Image:
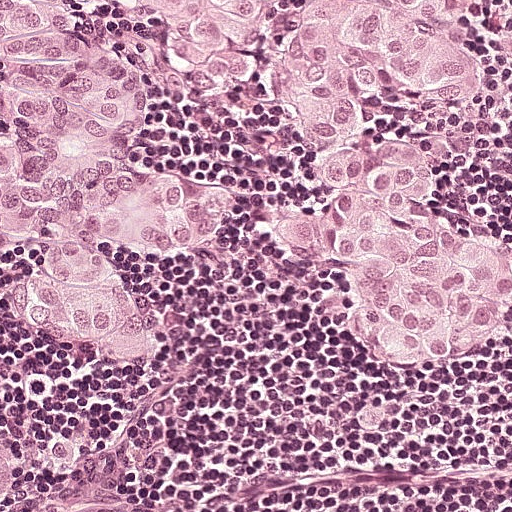
A 0.25-mm field of an H&E-stained sentinel lymph node from a breast-cancer patient (whole-slide image), shown at about 20×.
Question:
Is any metastatic breast cancer visible in this crop?
Answer:
Yes.
Outlines of two tumour regions, largest first (closed clockwise paths, crop pixels): region 1: (0, 0), (478, 0), (428, 200), (511, 255), (511, 373), (390, 387), (314, 356), (240, 225), (302, 137), (305, 80), (194, 88), (103, 12), (97, 12), (114, 52), (140, 74), (126, 156), (220, 216), (172, 270), (114, 270), (152, 308), (146, 376), (0, 314); region 2: (0, 453), (4, 453), (6, 474), (10, 479), (10, 494), (4, 506), (0, 508).
Tumour covers about 55% of the frame.